Image:
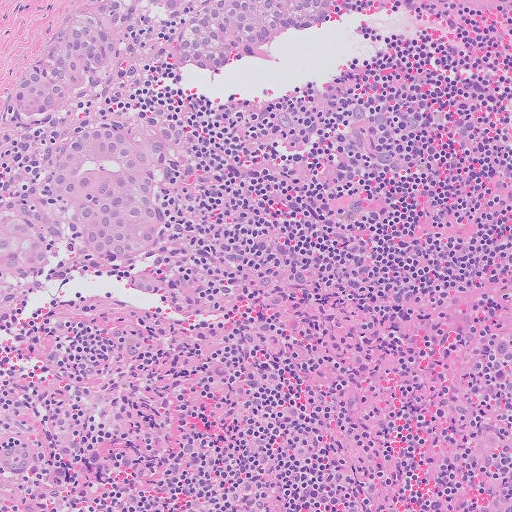
A 0.51-mm field of an H&E-stained sentinel lymph node from a breast-cancer patient (whole-slide image), shown at about 10×.
Question:
Show where the tumour is in this image.
Answer:
Outlines of two tumour regions, largest first (closed clockwise paths, crop pixels): region 1: (135, 109), (180, 127), (191, 157), (171, 198), (174, 226), (142, 259), (0, 290), (0, 196), (14, 192), (62, 138); region 2: (346, 0), (336, 24), (278, 40), (208, 71), (177, 69), (167, 58), (166, 43), (176, 15), (134, 58), (58, 112), (43, 116), (15, 112), (14, 84), (81, 3).
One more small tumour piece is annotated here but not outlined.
Tumour covers about 15% of the frame.